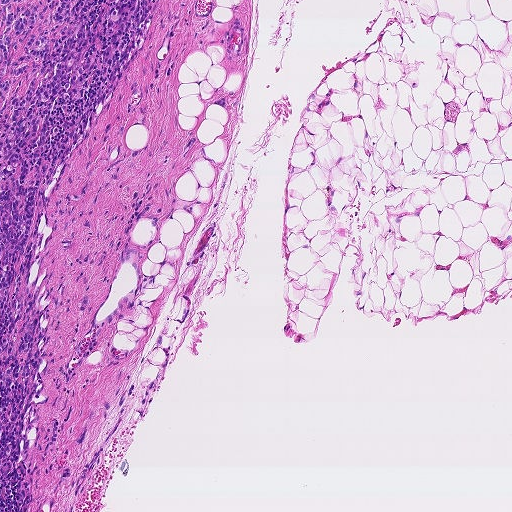
This is a crop of a whole-slide image: an H&E-stained breast-cancer sentinel lymph node section at roughly 5× magnification (the crop spans about 0.93 mm).
Metastatic tumour is annotated in this field.
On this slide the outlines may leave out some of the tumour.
Tumour region outline (a closed clockwise path, crop pixels): (0, 0), (159, 0), (142, 27), (126, 33), (114, 48), (109, 70), (96, 66), (83, 100), (66, 94), (55, 101), (55, 134), (26, 176), (26, 186), (37, 185), (39, 190), (31, 230), (16, 264), (16, 275), (2, 292).
The annotated tumour makes up about 5% of the crop.